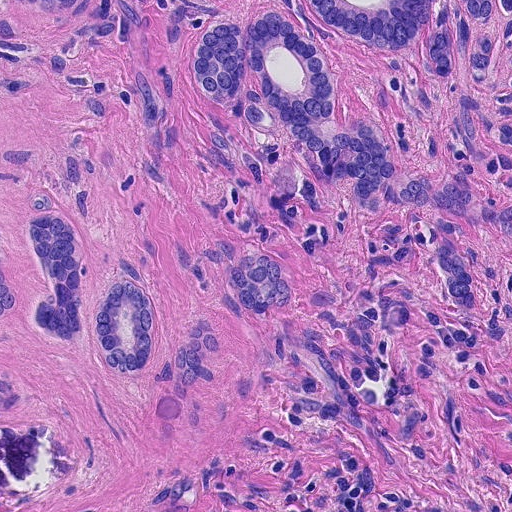
A 0.23-mm field of an H&E-stained sentinel lymph node from a breast-cancer patient (whole-slide image), shown at about 20×.
One metastatic tumour region; its boundary, reduced to 14 corners and listed clockwise: (0, 0), (511, 0), (511, 456), (456, 425), (424, 444), (350, 445), (278, 414), (250, 383), (185, 414), (148, 414), (80, 385), (94, 458), (70, 488), (0, 503).
The annotated tumour makes up about 85% of the crop.